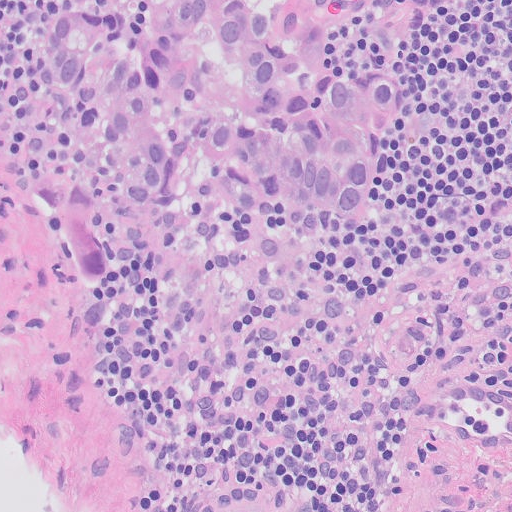
H&E-stained section of a sentinel lymph node (breast cancer), from a whole-slide image, viewed at about 20×: the field is about 0.26 mm across.
One metastatic tumour region; its boundary, reduced to 23 corners and listed clockwise: (120, 0), (471, 0), (396, 52), (344, 36), (340, 62), (394, 84), (374, 222), (324, 232), (244, 202), (188, 204), (174, 227), (148, 236), (124, 224), (108, 245), (113, 273), (99, 297), (72, 286), (43, 234), (58, 210), (108, 196), (52, 102), (34, 48), (42, 20).
Tumour covers about 30% of the frame.